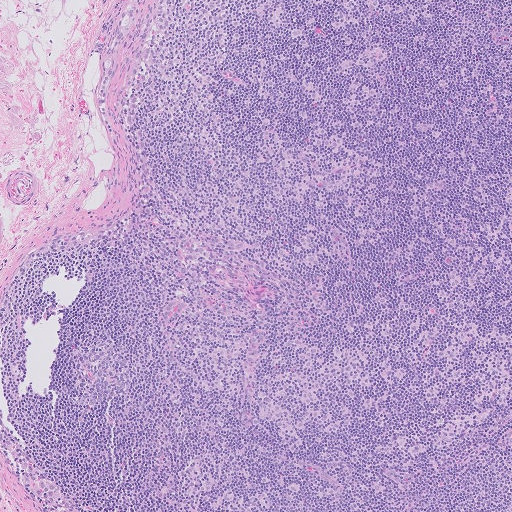
Lymph node section stained with H&E, from a whole-slide image of a breast-cancer sentinel node. Magnification about 5×, about 1.0 mm across the frame.
The outlined metastatic tumour's edge, as a closed clockwise path of 14 points: (132, 1), (136, 2), (136, 19), (119, 48), (114, 75), (108, 89), (106, 106), (109, 122), (104, 124), (96, 104), (97, 88), (101, 77), (103, 56), (127, 4).
Under 5% of this field is tumour.